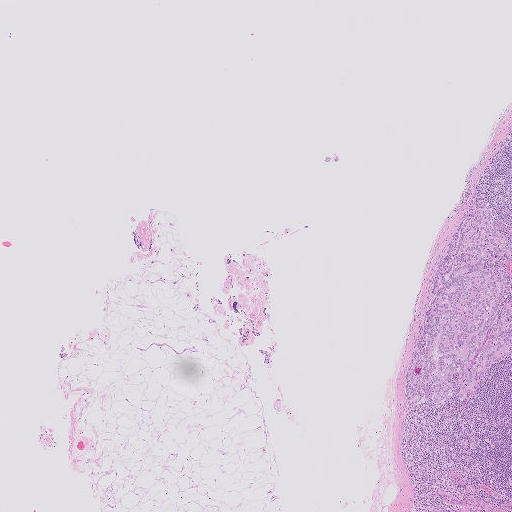
Lymph node section stained with H&E, from a whole-slide image of a breast-cancer sentinel node. Magnification about 2.5×, about 2.0 mm across the frame.
Tumour region outline (a closed clockwise path, crop pixels): (467, 208), (489, 208), (507, 228), (508, 257), (490, 266), (510, 272), (510, 355), (491, 370), (470, 400), (451, 398), (438, 405), (428, 386), (416, 405), (407, 408), (404, 373), (418, 323), (430, 300), (434, 271).
Tumour covers about 5% of the frame.